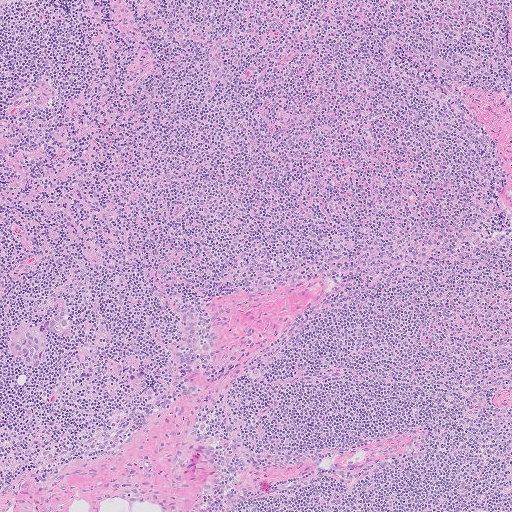
A 1.0-mm field of an H&E-stained sentinel lymph node from a breast-cancer patient (whole-slide image), shown at about 5×.
Boundaries of three metastatic tumour regions, simplified and listed clockwise, largest first: region 1: (38, 320), (45, 340), (41, 367), (34, 369), (28, 368), (19, 358), (7, 352), (6, 346), (12, 332), (17, 326); region 2: (68, 303), (74, 324), (70, 339), (64, 340), (52, 335), (48, 329), (48, 322), (56, 309), (60, 304); region 3: (136, 370), (143, 370), (145, 381), (127, 389), (122, 386), (124, 379), (129, 374).
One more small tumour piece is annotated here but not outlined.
Tumour covers under 5% of the frame.